Question: 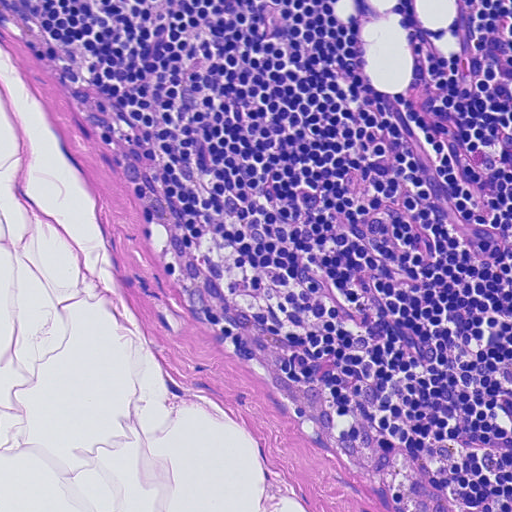
About what magnification does this crop show?

Choices:
 (A) about 2.5×
 (B) about 20×
 (C) about 40×
 (D) about 10×
 (E) about 5×

Answer: (B) about 20×
H&E-stained section of a sentinel lymph node (breast cancer), from a whole-slide image, viewed at about 20×: the field is about 0.23 mm across.